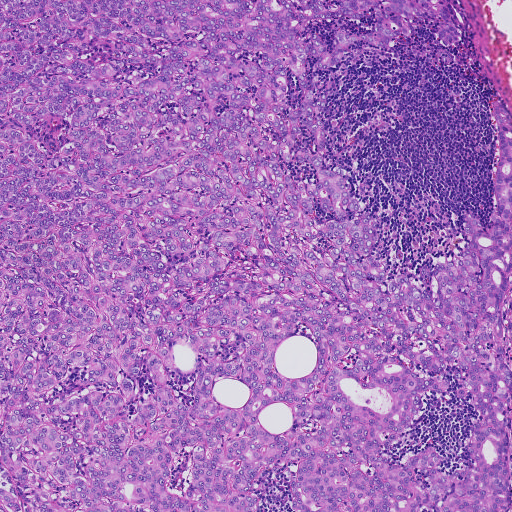
H&E-stained section of a sentinel lymph node (breast cancer), from a whole-slide image, viewed at about 5×: the field is about 0.93 mm across.
The outlined metastatic tumour's edge, as a closed clockwise path of 23 points: (0, 0), (457, 0), (465, 28), (450, 63), (434, 21), (414, 20), (387, 50), (357, 40), (342, 63), (317, 69), (314, 100), (325, 91), (324, 169), (349, 171), (394, 275), (416, 276), (467, 244), (465, 210), (493, 226), (491, 103), (511, 116), (507, 511), (0, 511).
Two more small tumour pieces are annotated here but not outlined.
About 85% of this field is tumour.